Image:
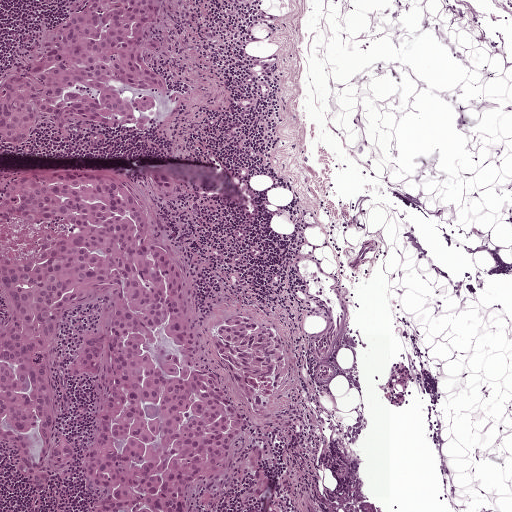
H&E-stained section of a sentinel lymph node (breast cancer), from a whole-slide image, viewed at about 5×: the field is about 1 mm across.
Question:
Trace the edge of each tumour region in this crop, as (x, y) pixel points.
Answer:
Boundaries of three metastatic tumour regions, simplified and listed clockwise, largest first: region 1: (166, 168), (177, 184), (142, 198), (190, 303), (221, 325), (246, 317), (280, 335), (281, 393), (198, 487), (200, 511), (90, 511), (83, 454), (96, 396), (65, 368), (104, 301), (69, 312), (50, 348), (52, 406), (77, 458), (34, 490), (19, 486), (0, 445), (0, 183); region 2: (83, 0), (160, 0), (168, 36), (151, 65), (172, 92), (172, 116), (158, 126), (124, 133), (90, 127), (57, 133), (43, 123), (22, 149), (5, 146), (0, 141), (0, 88), (44, 50); region 3: (255, 444), (266, 473), (272, 499), (278, 511), (235, 511), (253, 495), (254, 482), (247, 455).
Tumour covers about 35% of the frame.